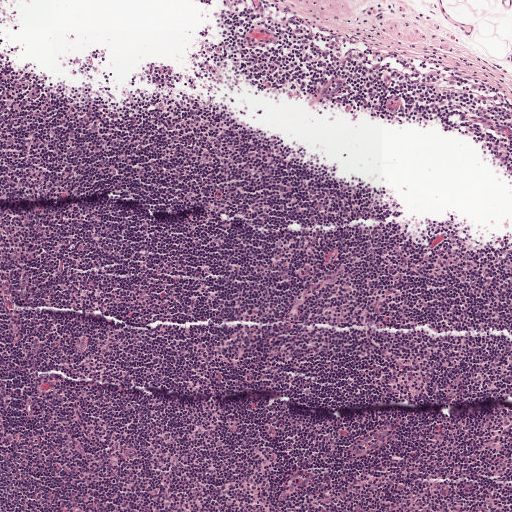
Lymph node section stained with H&E, from a whole-slide image of a breast-cancer sentinel node. Magnification about 5×, about 1 mm across the frame.